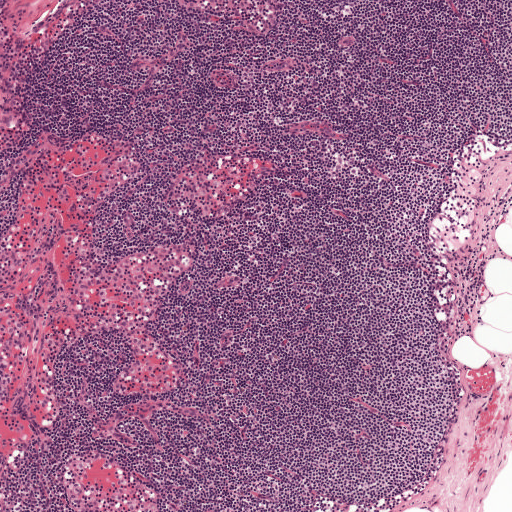
This is a crop of a whole-slide image: an H&E-stained breast-cancer sentinel lymph node section at roughly 5× magnification (the crop spans about 1 mm).